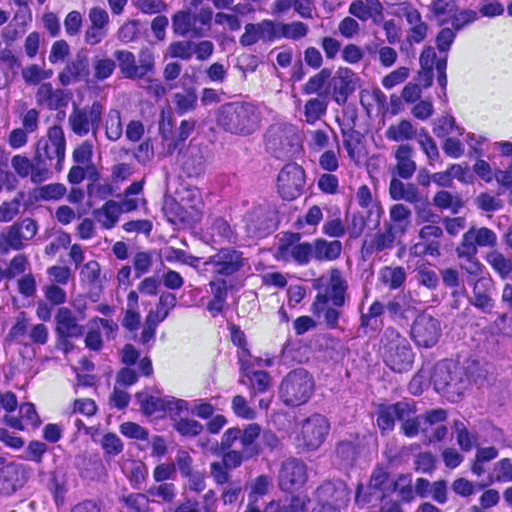
Lymph node section stained with H&E, from a whole-slide image of a breast-cancer sentinel node. Magnification about 40×, about 0.12 mm across the frame.
Boundaries of three metastatic tumour regions, simplified and listed clockwise, largest first: region 1: (511, 294), (511, 454), (409, 402), (374, 420), (381, 463), (377, 504), (368, 511), (284, 511), (271, 502), (255, 463), (255, 420), (263, 376), (285, 342), (421, 302); region 2: (247, 97), (285, 111), (303, 148), (303, 188), (283, 226), (249, 251), (207, 247), (170, 223), (157, 184), (165, 142), (190, 108), (208, 98); region 3: (80, 437), (114, 463), (142, 511), (0, 511), (0, 460).
About 25% of the image area is annotated as tumour.